Image:
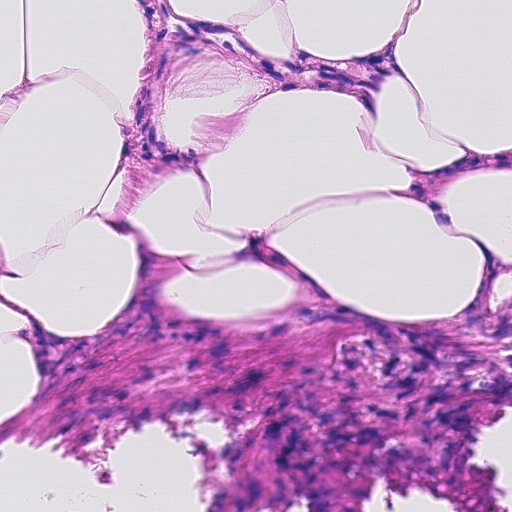
Lymph node section stained with H&E, from a whole-slide image of a breast-cancer sentinel node. Magnification about 20×, about 0.23 mm across the frame.
Question:
Is there metastatic carcinoma in this field?
Answer:
No: no metastatic tumour is outlined anywhere in this field.